Lymph node section stained with H&E, from a whole-slide image of a breast-cancer sentinel node. Magnification about 10×, about 0.5 mm across the frame.
Question: 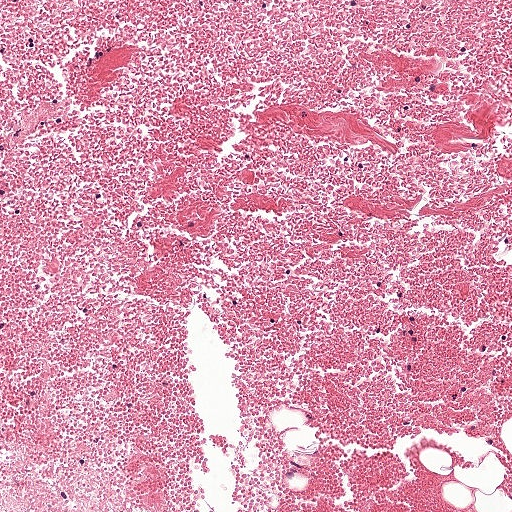
What fraction of the image area is metastatic tumour?

Choices:
 (A) about 50% or more
 (B) about 5% or less
 (C) about 10% to 20%
 (D) none: no tumour is outlined
 (E) about 25% to 45%

Answer: (D) none: no tumour is outlined
No metastatic tumour is outlined in this field.